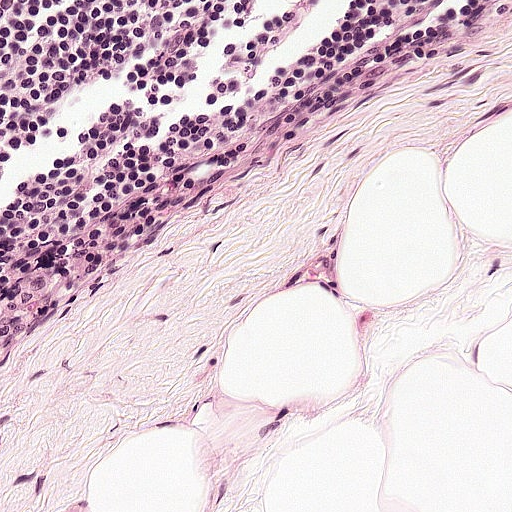
A 0.25-mm field of an H&E-stained sentinel lymph node from a breast-cancer patient (whole-slide image), shown at about 20×.